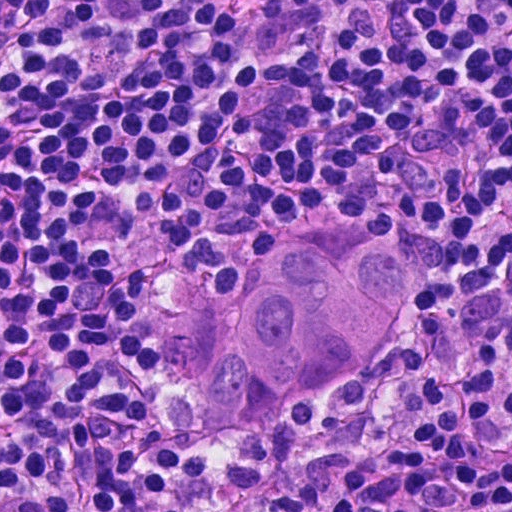
Lymph node section stained with H&E, from a whole-slide image of a breast-cancer sentinel node. Magnification about 40×, about 0.12 mm across the frame.
One metastatic tumour region; its boundary, reduced to 9 corners and listed clockwise: (392, 220), (408, 234), (422, 326), (347, 378), (259, 417), (166, 427), (254, 265), (301, 236), (338, 261).
Tumour covers about 10% of the frame.